Image:
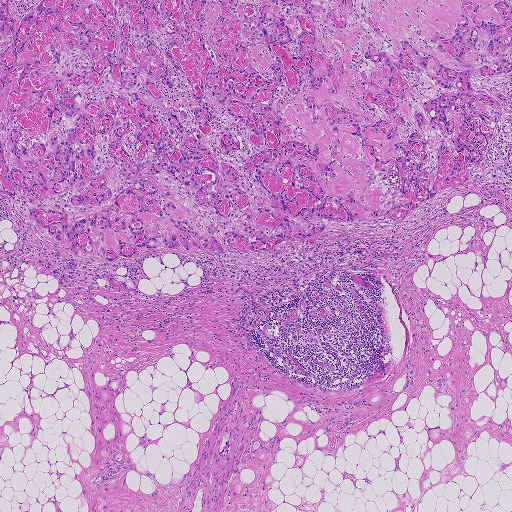
A 1.9-mm field of an H&E-stained sentinel lymph node from a breast-cancer patient (whole-slide image), shown at about 2.5×.
Question:
Describe where the metastatic carcinoma lies in this crop.
Answer:
One metastatic tumour region; its boundary, reduced to 19 corners and listed clockwise: (0, 0), (18, 21), (41, 0), (511, 0), (511, 71), (488, 82), (506, 105), (465, 182), (401, 222), (322, 219), (316, 236), (259, 252), (138, 248), (109, 261), (49, 240), (28, 218), (36, 207), (7, 196), (0, 181).
About 45% of the image area is annotated as tumour.